Question: 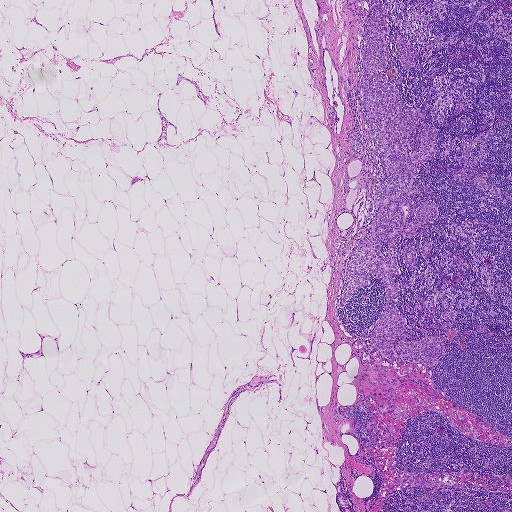
About what magnification does this crop show?

Choices:
 (A) about 2.5×
 (B) about 40×
 (C) about 10×
 (D) about 20×
 (E) about 5×

Answer: (A) about 2.5×
A 1.9-mm field of an H&E-stained sentinel lymph node from a breast-cancer patient (whole-slide image), shown at about 2.5×.
One annotated tumour region covers about 5% of the frame and lies mostly in its right half.
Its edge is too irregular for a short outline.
About 5% of this field is tumour.